Question: 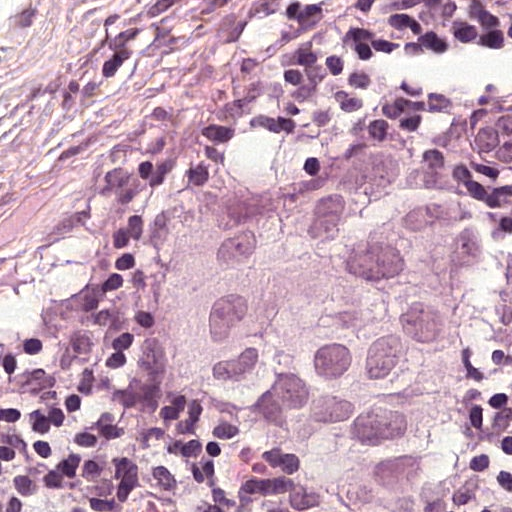
Which magnification is this H&E lymph node field most likely shown at?

Choices:
 (A) about 20×
 (B) about 5×
 (C) about 10×
 (D) about 2.5×
 (E) about 40×

Answer: (E) about 40×
This is a crop of a whole-slide image: an H&E-stained breast-cancer sentinel lymph node section at roughly 40× magnification (the crop spans about 0.12 mm).
One metastatic tumour region; its boundary, reduced to 14 corners and listed clockwise: (363, 137), (403, 145), (472, 197), (472, 264), (440, 366), (434, 510), (344, 510), (261, 429), (217, 429), (142, 379), (149, 295), (169, 237), (205, 208), (330, 162).
Tumour covers about 35% of the frame.